A 0.93-mm field of an H&E-stained sentinel lymph node from a breast-cancer patient (whole-slide image), shown at about 5×.
Question: 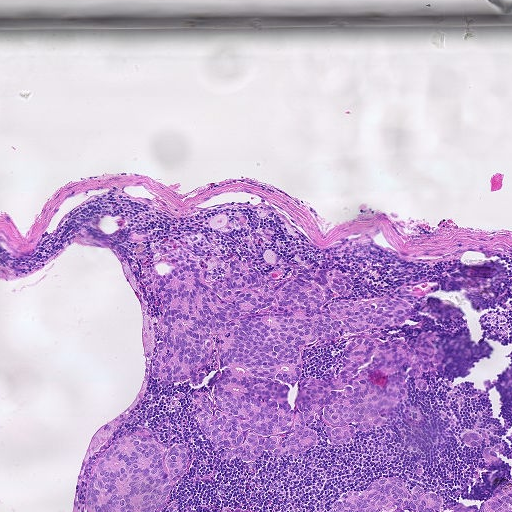
About how much of this crop is taken up by metastatic carcinoma?

Choices:
 (A) none: no tumour is outlined
 (B) about 10% to 20%
 (C) about 25% to 45%
 (D) about 50% or more
 (E) about 5% or less

Answer: (B) about 10% to 20%
Boundaries of four metastatic tumour regions, simplified and listed clockwise, largest first: region 1: (233, 257), (268, 284), (304, 261), (312, 275), (355, 279), (358, 294), (328, 304), (410, 302), (390, 330), (301, 350), (299, 379), (331, 380), (352, 339), (441, 336), (438, 366), (422, 375), (428, 391), (403, 377), (391, 424), (338, 446), (320, 418), (305, 424), (320, 440), (296, 458), (267, 450), (247, 462), (215, 450), (189, 400), (211, 374), (180, 385), (149, 373), (161, 335), (154, 275), (178, 264), (214, 279); region 2: (141, 426), (156, 432), (164, 446), (179, 444), (192, 454), (191, 470), (159, 511), (84, 511), (84, 492), (94, 463), (102, 450), (127, 431); region 3: (392, 476), (407, 478), (435, 492), (445, 500), (442, 510), (456, 504), (477, 506), (498, 484), (511, 477), (511, 511), (332, 511), (331, 506), (340, 493), (365, 490), (376, 480); region 4: (468, 430), (478, 431), (486, 436), (488, 445), (502, 441), (508, 446), (506, 452), (511, 445), (511, 475), (510, 465), (495, 464), (481, 458), (480, 451), (482, 446), (475, 448), (468, 448), (461, 441), (461, 434).
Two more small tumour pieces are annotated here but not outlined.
About 20% of the field is tumour.